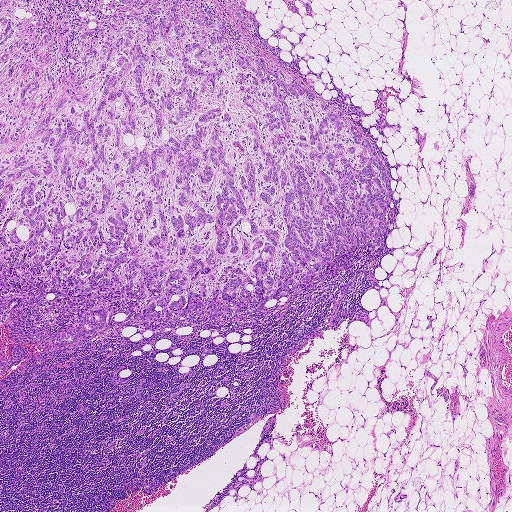
A 1.9-mm field of an H&E-stained sentinel lymph node from a breast-cancer patient (whole-slide image), shown at about 2.5×.
Outlines of two tumour regions, largest first (closed clockwise paths, crop pixels): region 1: (0, 0), (200, 0), (227, 28), (234, 58), (258, 56), (297, 81), (385, 166), (380, 246), (341, 250), (262, 309), (252, 299), (217, 325), (196, 314), (163, 332), (120, 324), (119, 312), (71, 349), (56, 336), (85, 307), (53, 293), (39, 305), (18, 294), (1, 314); region 2: (233, 3), (241, 5), (244, 8), (246, 17), (246, 21), (242, 21), (238, 19), (231, 9), (230, 6).
About 40% of the image area is annotated as tumour.